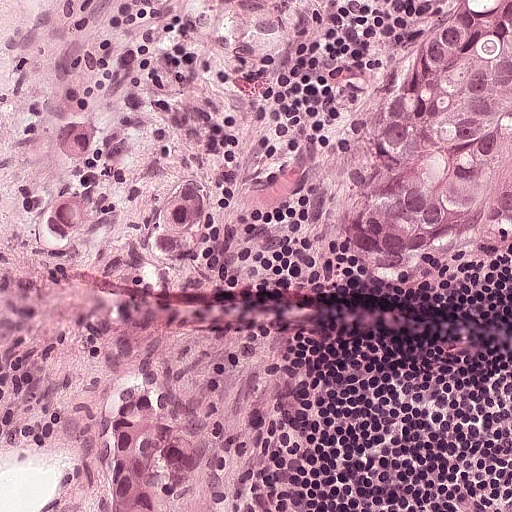
A 0.25-mm field of an H&E-stained sentinel lymph node from a breast-cancer patient (whole-slide image), shown at about 20×.
Two metastatic tumour regions, each outlined as a closed clockwise path in crop pixels (x, y), largest first: region 1: (511, 0), (511, 186), (457, 228), (392, 252), (346, 226), (340, 200), (358, 114), (407, 3); region 2: (140, 368), (170, 386), (160, 426), (158, 496), (164, 511), (102, 511), (106, 472), (92, 431), (98, 392), (129, 376), (138, 376).
Tumour covers about 15% of the frame.